A 1-mm field of an H&E-stained sentinel lymph node from a breast-cancer patient (whole-slide image), shown at about 5×.
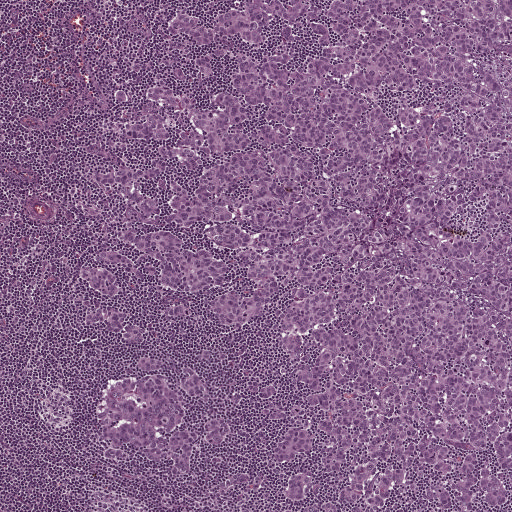
The outlined metastatic tumour's edge, as a closed clockwise path of 23 points: (511, 0), (511, 511), (217, 491), (284, 432), (246, 404), (186, 480), (99, 454), (138, 356), (220, 399), (286, 370), (257, 323), (196, 365), (161, 281), (146, 344), (82, 320), (128, 247), (90, 143), (154, 157), (110, 96), (154, 84), (212, 95), (161, 79), (184, 9).
About 70% of this field is tumour.